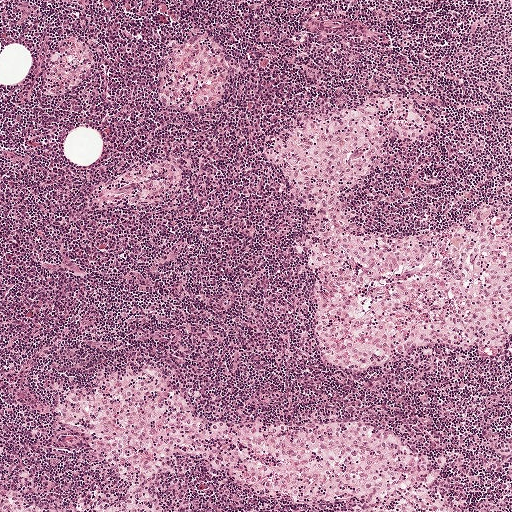
Lymph node section stained with H&E, from a whole-slide image of a breast-cancer sentinel node. Magnification about 5×, about 1 mm across the frame.
Question: Is any metastatic breast cancer visible in this crop?
Answer: No. No metastatic tumour is outlined in this field.